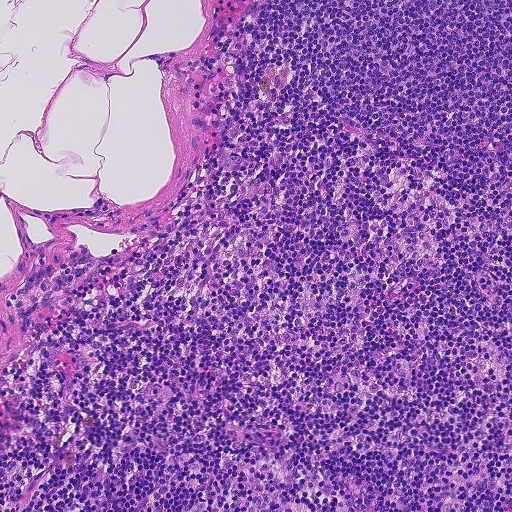
This is a crop of a whole-slide image: an H&E-stained breast-cancer sentinel lymph node section at roughly 10× magnification (the crop spans about 0.46 mm).
Question: Is there metastatic carcinoma in this field?
Answer: No, this field holds no outlined metastasis.